A 0.25-mm field of an H&E-stained sentinel lymph node from a breast-cancer patient (whole-slide image), shown at about 20×.
Image:
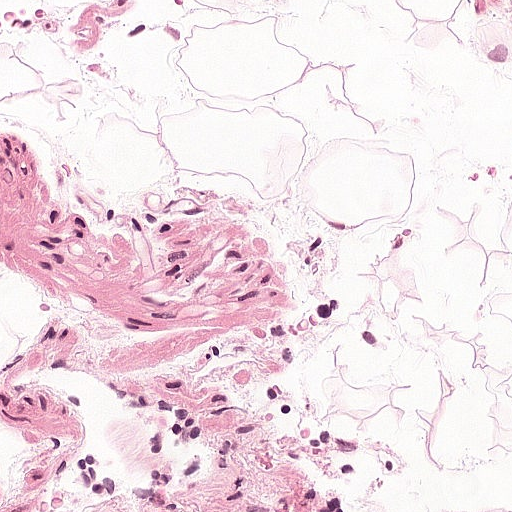
Question:
Does this lymph node field contain metastatic tumour?
Answer:
No. No metastatic tumour is outlined in this field.